Question: 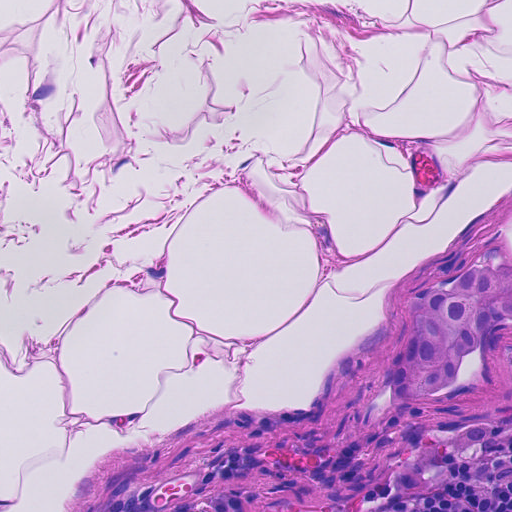
Lymph node section stained with H&E, from a whole-slide image of a breast-cancer sentinel node. Magnification about 20×, about 0.23 mm across the frame.
Estimate the proportion of this field that is metastatic tumour.

Choices:
 (A) about 10% to 20%
 (B) about 25% to 45%
 (C) about 5% or less
 (D) about 50% or more
 (E) none: no tumour is outlined

Answer: (C) about 5% or less
About 5% of the field is tumour.
Metastatic tumour outline, simplified to 12 points and listed clockwise in crop pixels (x, y): (511, 259), (511, 324), (490, 336), (454, 386), (406, 402), (386, 398), (380, 388), (378, 368), (402, 317), (404, 290), (458, 278), (470, 266).